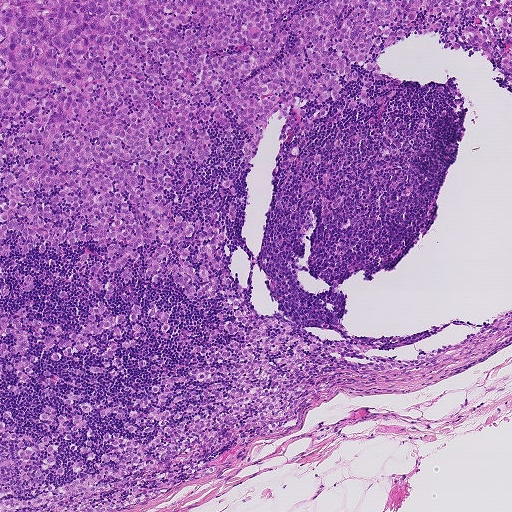
H&E-stained section of a sentinel lymph node (breast cancer), from a whole-slide image, viewed at about 5×: the field is about 0.93 mm across.
This field holds annotated metastatic tumour.
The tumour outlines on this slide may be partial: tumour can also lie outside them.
The outlined metastatic tumour's edge, as a closed clockwise path of 21 points: (0, 0), (511, 0), (511, 87), (433, 32), (376, 63), (404, 82), (387, 108), (419, 140), (371, 218), (268, 223), (270, 122), (231, 266), (253, 310), (375, 339), (375, 358), (511, 306), (511, 339), (334, 389), (291, 435), (137, 510), (0, 511).
About 65% of the image area is annotated as tumour.